Question: 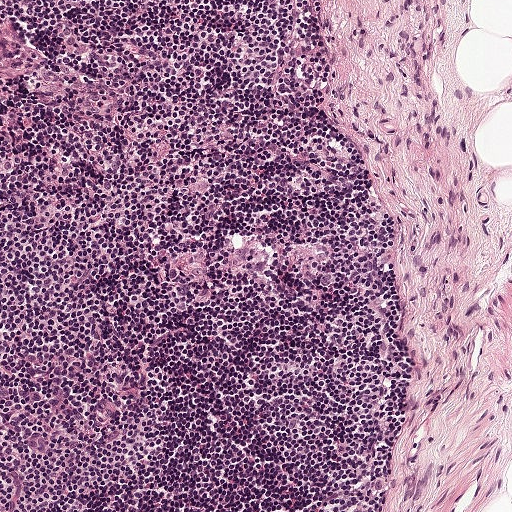
H&E-stained section of a sentinel lymph node (breast cancer), from a whole-slide image, viewed at about 10×: the field is about 0.5 mm across.
Estimate the proportion of this field that is metastatic tumour.

Choices:
 (A) none: no tumour is outlined
 (B) about 50% or more
 (C) about 10% to 20%
 (D) about 25% to 45%
 (E) about 5% or less

Answer: (A) none: no tumour is outlined
No metastatic tumour is outlined in this field.